Question: 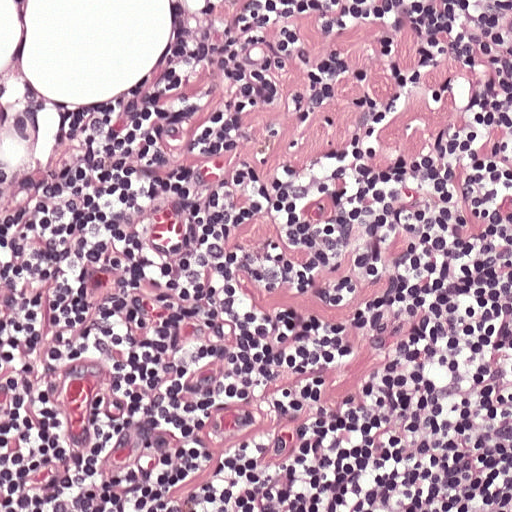
Which magnification is this H&E lymph node field most likely shown at?

Choices:
 (A) about 5×
 (B) about 40×
 (C) about 20×
 (D) about 10×
 (E) about 2.5×

Answer: (C) about 20×
This is a crop of a whole-slide image: an H&E-stained breast-cancer sentinel lymph node section at roughly 20× magnification (the crop spans about 0.25 mm).